H&E-stained section of a sentinel lymph node (breast cancer), from a whole-slide image, viewed at about 40×: the field is about 0.12 mm across.
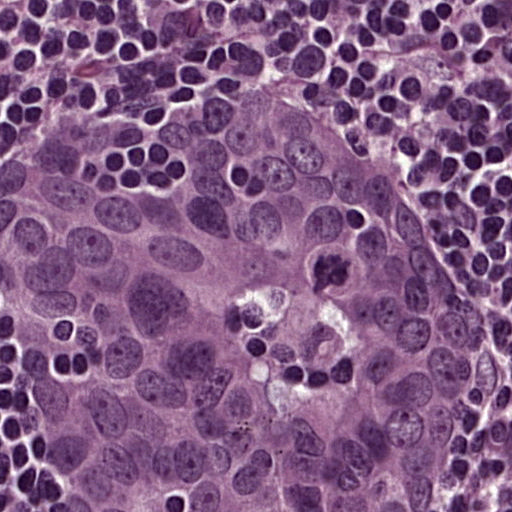
Metastatic tumour outline, simplified to 15 points and listed clockwise in crop pixels (x, y): (257, 59), (390, 145), (460, 231), (506, 324), (504, 429), (466, 511), (60, 511), (21, 451), (0, 370), (0, 156), (27, 142), (79, 149), (127, 132), (162, 94), (213, 87).
The annotated tumour makes up about 70% of the crop.